Lymph node section stained with H&E, from a whole-slide image of a breast-cancer sentinel node. Magnification about 2.5×, about 1.9 mm across the frame.
Image:
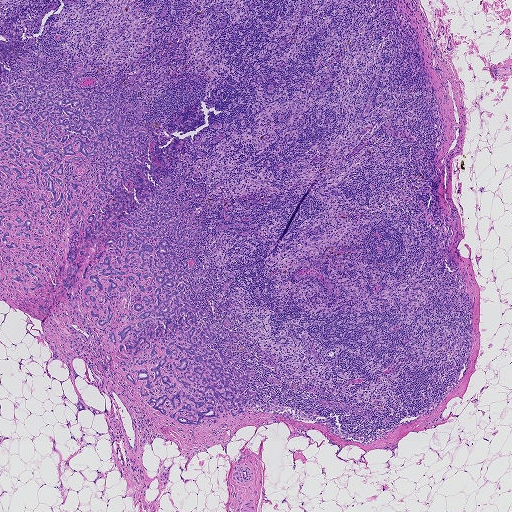
Question:
Show where the tumour is in this image.
Answer:
Two metastatic tumour regions, each outlined as a closed clockwise path in crop pixels (x, y), largest first: region 1: (131, 75), (134, 75), (134, 77), (134, 80), (131, 84), (131, 85), (136, 85), (138, 86), (138, 88), (137, 90), (134, 89), (132, 92), (127, 95), (122, 95), (123, 92), (124, 90), (126, 88), (130, 86), (130, 84), (128, 83), (127, 80), (129, 76); region 2: (52, 344), (54, 344), (56, 346), (57, 349), (55, 351), (57, 353), (57, 359), (55, 360), (52, 360), (52, 354), (54, 351), (52, 351), (50, 346).
One more annotated tumour region covers about 20% of the frame and lies mostly in its left half.
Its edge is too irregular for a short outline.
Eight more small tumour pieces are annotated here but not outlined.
The annotated tumour makes up about 20% of the crop.